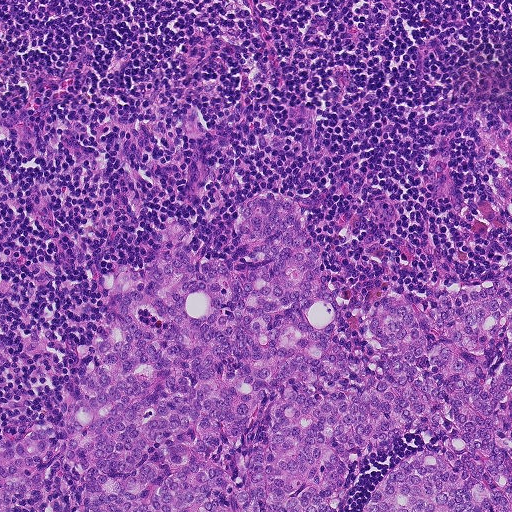
This is a crop of a whole-slide image: an H&E-stained breast-cancer sentinel lymph node section at roughly 10× magnification (the crop spans about 0.46 mm).
Question: Is there metastatic carcinoma in this field?
Answer: Yes.
The outlined metastatic tumour's edge, as a closed clockwise path of 21 points: (297, 198), (354, 363), (371, 365), (378, 349), (358, 320), (374, 289), (436, 304), (511, 265), (511, 383), (497, 410), (511, 511), (0, 511), (0, 447), (59, 424), (103, 306), (99, 275), (145, 268), (167, 220), (185, 216), (209, 260), (246, 200).
About 45% of the image area is annotated as tumour.

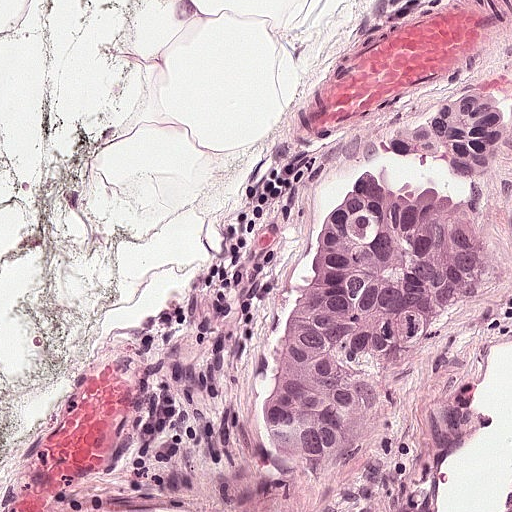
Lymph node section stained with H&E, from a whole-slide image of a breast-cancer sentinel node. Magnification about 20×, about 0.25 mm across the frame.
Question: Is there metastatic carcinoma in this field?
Answer: Yes.
The outlined metastatic tumour's edge, as a closed clockwise path of 15 points: (496, 80), (511, 86), (511, 145), (501, 174), (508, 250), (490, 300), (408, 367), (368, 447), (338, 452), (330, 470), (272, 464), (264, 430), (282, 332), (346, 162), (449, 93).
Tumour covers about 20% of the frame.

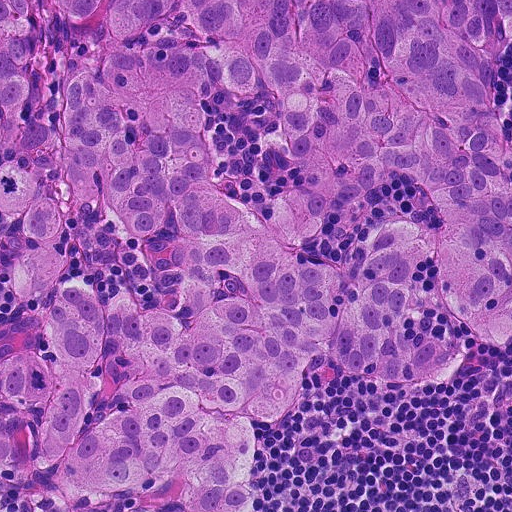
H&E-stained section of a sentinel lymph node (breast cancer), from a whole-slide image, viewed at about 20×: the field is about 0.23 mm across.
Question: Is there metastatic carcinoma in this field?
Answer: Yes.
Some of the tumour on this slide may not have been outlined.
The outlined metastatic tumour's edge, as a closed clockwise path of 16 points: (0, 0), (511, 0), (500, 92), (511, 124), (511, 340), (415, 299), (408, 329), (454, 342), (462, 360), (425, 382), (306, 372), (294, 410), (255, 423), (257, 496), (244, 511), (0, 511).
About 85% of the image area is annotated as tumour.

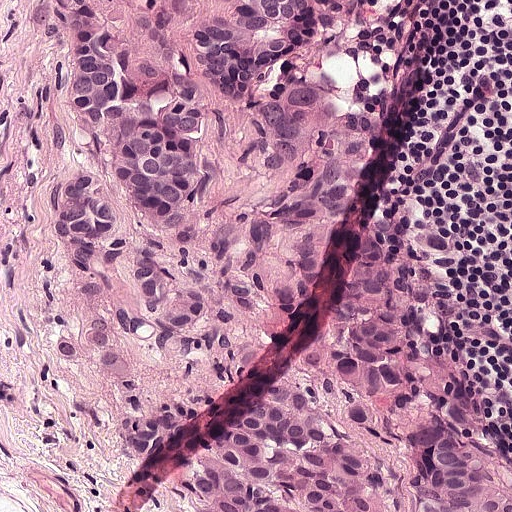
H&E-stained section of a sentinel lymph node (breast cancer), from a whole-slide image, viewed at about 20×: the field is about 0.25 mm across.
Question: Is there metastatic carcinoma in this field?
Answer: Yes.
Tumour region outline (a closed clockwise path, crop pixels): (324, 0), (316, 134), (403, 250), (503, 438), (511, 511), (186, 511), (56, 392), (50, 321), (62, 288), (81, 279), (156, 286), (199, 249), (185, 248), (135, 282), (71, 264), (40, 241), (44, 188), (74, 138), (74, 114), (55, 86), (48, 18), (21, 2).
Tumour covers about 65% of the frame.